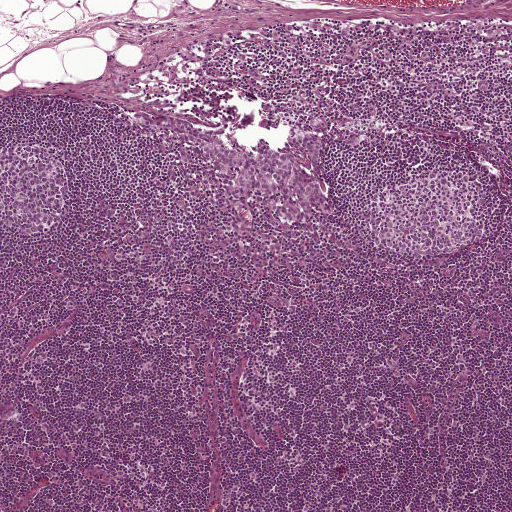
A 1-mm field of an H&E-stained sentinel lymph node from a breast-cancer patient (whole-slide image), shown at about 5×.
Tumour region outline (a closed clockwise path, crop pixels): (138, 108), (203, 126), (225, 127), (246, 114), (322, 114), (330, 122), (323, 169), (329, 220), (291, 224), (251, 200), (239, 204), (203, 186), (198, 169), (178, 159), (165, 144), (137, 135), (131, 116).
The annotated tumour makes up about 5% of the crop.